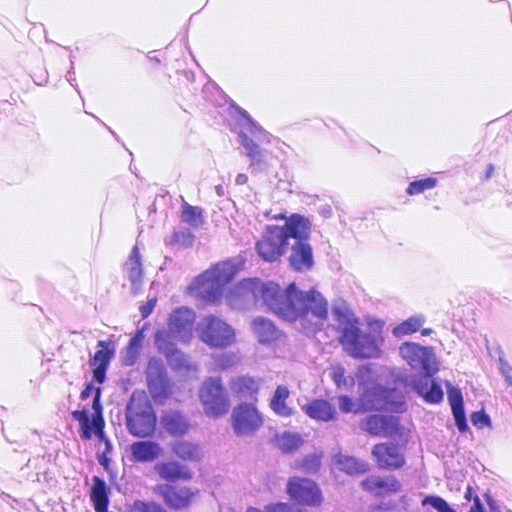
This is a crop of a whole-slide image: an H&E-stained breast-cancer sentinel lymph node section at roughly 40× magnification (the crop spans about 0.12 mm).
One metastatic tumour region; its boundary, reduced to 9 corners and listed clockwise: (298, 191), (402, 265), (485, 363), (511, 441), (511, 511), (83, 511), (76, 503), (61, 384), (180, 200).
About 45% of this field is tumour.